Image:
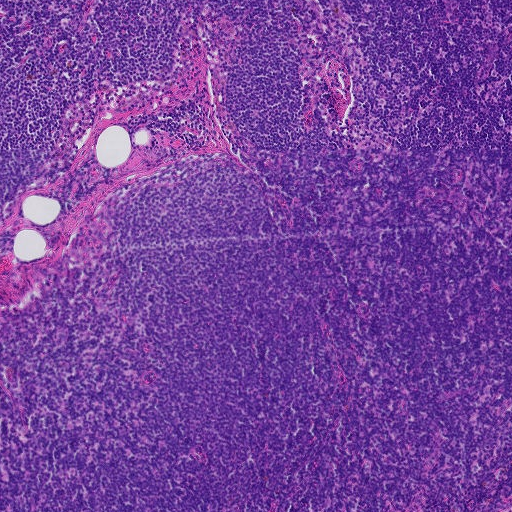
Lymph node section stained with H&E, from a whole-slide image of a breast-cancer sentinel node. Magnification about 5×, about 0.93 mm across the frame.
Question:
Does this lymph node field contain metastatic tumour?
Answer:
No: no metastatic tumour is outlined anywhere in this field.